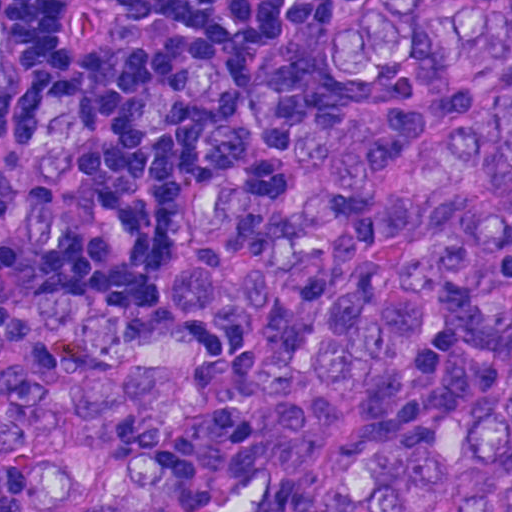
A 0.12-mm field of an H&E-stained sentinel lymph node from a breast-cancer patient (whole-slide image), shown at about 40×.
Two metastatic tumour regions, each outlined as a closed clockwise path in crop pixels (x, y), largest first: region 1: (511, 0), (511, 511), (0, 511), (0, 312), (53, 286), (179, 301), (179, 233), (213, 185), (202, 126), (338, 3); region 2: (84, 90), (93, 123), (85, 172), (68, 228), (40, 252), (9, 239), (7, 205), (22, 147), (47, 97).
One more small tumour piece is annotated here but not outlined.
About 80% of this field is tumour.